Question: 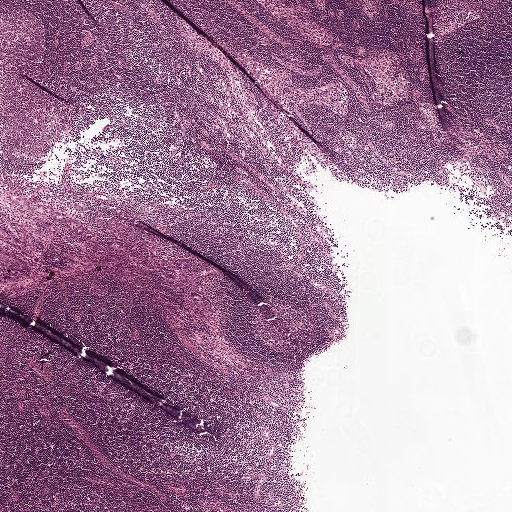
A 2.0-mm field of an H&E-stained sentinel lymph node from a breast-cancer patient (whole-slide image), shown at about 2.5×.
Estimate the proportion of this field that is metastatic tumour.

Choices:
 (A) none: no tumour is outlined
 (B) about 25% to 45%
 (C) about 10% to 20%
 (D) about 5% or less
 (E) about 50% or more

Answer: (D) about 5% or less
About 5% of the field is tumour.
Outlines of six tumour regions, largest first (closed clockwise paths, crop pixels): region 1: (118, 242), (135, 251), (156, 256), (165, 261), (183, 258), (202, 261), (217, 269), (223, 279), (207, 280), (203, 286), (203, 290), (212, 298), (219, 318), (210, 322), (200, 319), (194, 313), (190, 303), (190, 290), (169, 288), (157, 272), (115, 257), (106, 248), (106, 243); region 2: (0, 215), (8, 221), (24, 221), (33, 227), (33, 220), (44, 220), (49, 223), (52, 231), (52, 238), (48, 250), (38, 256), (40, 259), (38, 262), (33, 262), (16, 250), (0, 242); region 3: (10, 190), (54, 209), (70, 213), (88, 228), (94, 236), (93, 239), (85, 240), (71, 234), (49, 218), (29, 213), (6, 199), (6, 194); region 4: (113, 217), (152, 233), (158, 240), (157, 250), (152, 251), (138, 249), (117, 240), (99, 228), (96, 221), (97, 218); region 5: (0, 248), (26, 262), (30, 270), (30, 274), (27, 277), (16, 282), (1, 283); region 6: (75, 202), (79, 204), (80, 206), (82, 205), (85, 206), (88, 206), (88, 210), (80, 212), (78, 212), (74, 210), (72, 208), (72, 204).